Lymph node section stained with H&E, from a whole-slide image of a breast-cancer sentinel node. Magnification about 10×, about 0.46 mm across the frame.
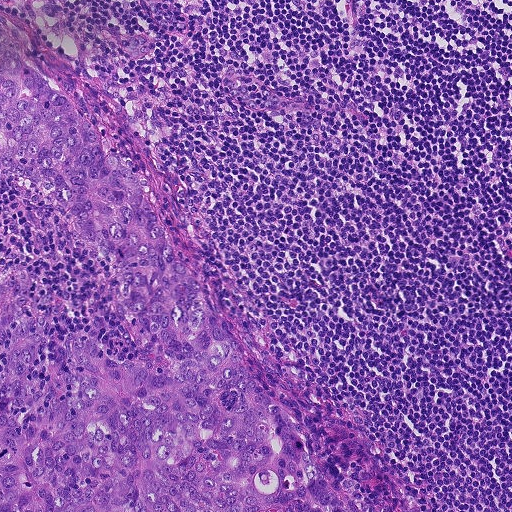
Question: Is any metastatic breast cancer visible in this crop?
Answer: Yes.
One metastatic tumour region; its boundary, reduced to 8 corners and listed clockwise: (0, 41), (140, 161), (176, 255), (192, 264), (228, 336), (356, 430), (407, 511), (0, 511).
Tumour covers about 40% of the frame.